Image:
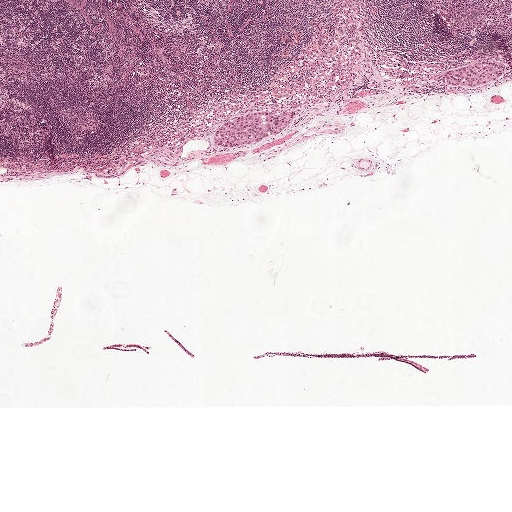
H&E-stained section of a sentinel lymph node (breast cancer), from a whole-slide image, viewed at about 2.5×: the field is about 2.0 mm across.
Question:
Does this lymph node field contain metastatic tumour?
Answer:
Yes.
Two metastatic tumour regions, each outlined as a closed clockwise path in crop pixels (x, y), largest first: region 1: (289, 107), (295, 108), (294, 116), (287, 130), (273, 139), (231, 146), (221, 145), (213, 140), (212, 132), (215, 125), (242, 112), (256, 108), (278, 111); region 2: (475, 60), (490, 62), (503, 66), (505, 74), (496, 83), (475, 91), (454, 89), (438, 79), (437, 75), (440, 70).
Under 5% of the image area is annotated as tumour.